Question: 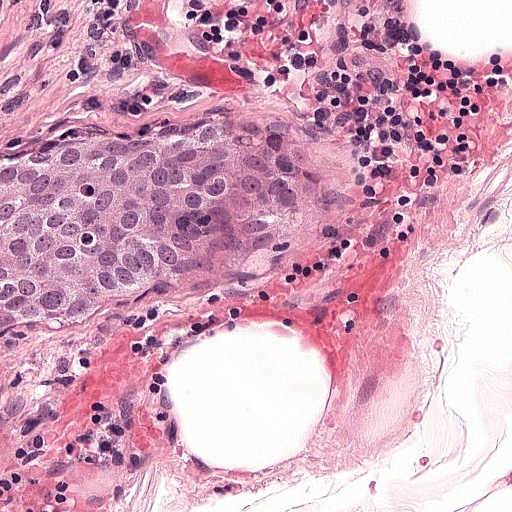
This is a crop of a whole-slide image: an H&E-stained breast-cancer sentinel lymph node section at roughly 20× magnification (the crop spans about 0.25 mm).
What fraction of the image area is metastatic tumour?

Choices:
 (A) none: no tumour is outlined
 (B) about 50% or more
 (C) about 5% or less
 (D) about 10% to 20%
 (E) about 25% to 45%

Answer: (D) about 10% to 20%
About 20% of the field is tumour.
The outlined metastatic tumour's edge, as a closed clockwise path of 11 points: (269, 112), (300, 125), (313, 160), (267, 246), (193, 271), (145, 301), (32, 328), (0, 345), (0, 171), (102, 128), (188, 134).